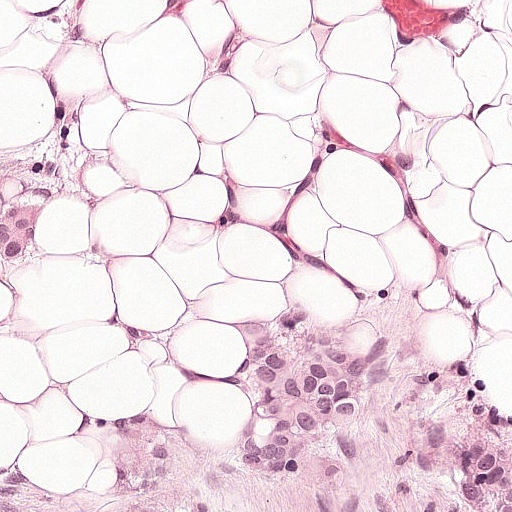
A 0.25-mm field of an H&E-stained sentinel lymph node from a breast-cancer patient (whole-slide image), shown at about 20×.
Question: Trace the edge of each tumour region in this crop, as (x, y) pixel points.
Answer: Two metastatic tumour regions, each outlined as a closed clockwise path in crop pixels (x, y), largest first: region 1: (264, 310), (354, 320), (480, 373), (510, 399), (511, 511), (0, 511), (0, 454), (66, 440), (102, 406), (152, 399), (182, 364); region 2: (10, 154), (58, 158), (61, 164), (61, 201), (36, 223), (36, 240), (51, 247), (51, 252), (34, 270), (12, 280), (0, 280), (0, 171).
About 30% of this field is tumour.